Image:
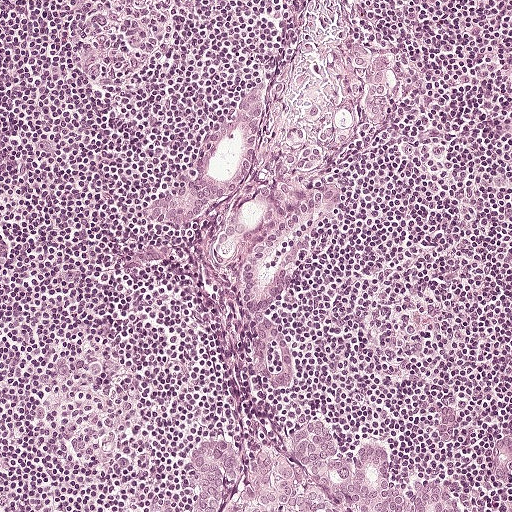
A 0.5-mm field of an H&E-stained sentinel lymph node from a breast-cancer patient (whole-slide image), shown at about 10×.
Question:
Which parts of this field are metastatic tumour?
Answer:
Eight metastatic tumour regions, each outlined as a closed clockwise path in crop pixels (x, y), largest first: region 1: (319, 421), (333, 427), (352, 447), (366, 449), (370, 439), (386, 449), (388, 476), (398, 491), (431, 474), (445, 475), (460, 485), (474, 511), (194, 511), (186, 464), (200, 440), (276, 442), (303, 422); region 2: (303, 68), (308, 82), (356, 113), (355, 138), (348, 146), (336, 147), (336, 155), (327, 164), (301, 172), (292, 192), (278, 204), (259, 235), (228, 261), (217, 261), (211, 258), (210, 248), (256, 182), (267, 158), (288, 142), (289, 124), (301, 106), (290, 90), (290, 82); region 3: (248, 81), (264, 89), (266, 110), (254, 138), (252, 160), (238, 202), (223, 214), (178, 233), (147, 218), (148, 208), (193, 177), (204, 150), (214, 142); region 4: (334, 183), (342, 184), (346, 190), (344, 202), (330, 210), (292, 269), (273, 310), (262, 317), (254, 317), (237, 296), (237, 277), (241, 264), (255, 238), (301, 199); region 5: (358, 43), (382, 47), (397, 63), (394, 89), (395, 103), (391, 124), (382, 130), (368, 126), (361, 120), (360, 96), (358, 94), (349, 94), (350, 63), (346, 60), (346, 57); region 6: (270, 316), (280, 325), (295, 348), (296, 362), (296, 378), (294, 386), (290, 388), (286, 391), (278, 391), (261, 382), (252, 359), (252, 338), (260, 319); region 7: (503, 434), (511, 435), (511, 468), (504, 478), (495, 476), (491, 457), (492, 446); region 8: (446, 404), (457, 410), (456, 426), (452, 441), (442, 440), (441, 433), (437, 430), (437, 425), (441, 419), (441, 408).
Region 6 encloses a non-tumour hole of about 20% of its area.
About 15% of the image area is annotated as tumour.